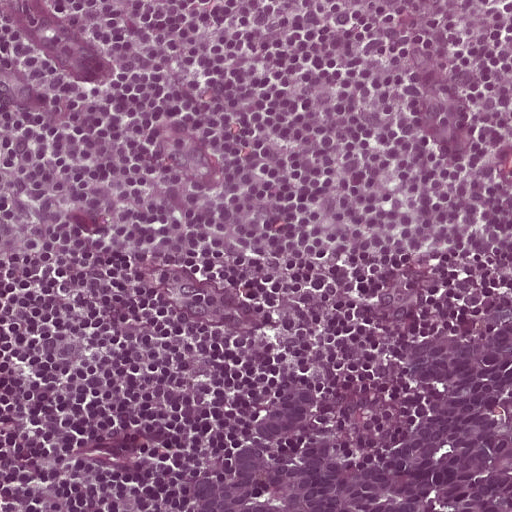
Lymph node section stained with H&E, from a whole-slide image of a breast-cancer sentinel node. Magnification about 20×, about 0.25 mm across the frame.
Metastatic tumour outline, simplified to 13 points and listed clockwise in crop pixels (x, y): (511, 282), (511, 511), (142, 511), (160, 482), (216, 444), (263, 392), (319, 362), (326, 430), (348, 458), (380, 440), (411, 420), (398, 346), (474, 320).
Tumour covers about 15% of the frame.